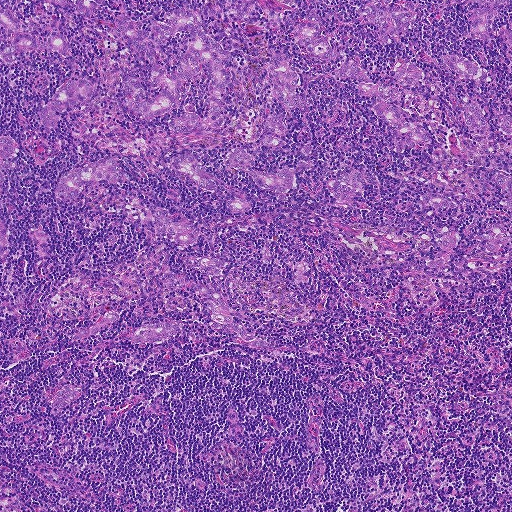
A 0.93-mm field of an H&E-stained sentinel lymph node from a breast-cancer patient (whole-slide image), shown at about 5×.
Outlines of the eight largest metastatic tumour regions, each a closed clockwise path in crop pixels (x, y), largest first: region 1: (181, 6), (196, 17), (195, 26), (205, 27), (210, 37), (230, 52), (226, 56), (230, 79), (222, 110), (224, 127), (184, 133), (167, 126), (168, 121), (184, 114), (207, 114), (209, 106), (204, 104), (210, 82), (205, 69), (181, 85), (180, 102), (166, 113), (144, 119), (129, 109), (126, 79), (137, 79), (146, 101), (152, 102), (164, 83), (153, 88), (149, 83), (149, 60), (119, 35), (116, 17), (127, 12), (137, 30), (148, 31); region 2: (350, 57), (355, 59), (373, 84), (385, 81), (390, 83), (397, 93), (402, 118), (418, 126), (431, 138), (431, 144), (396, 151), (396, 129), (380, 120), (378, 114), (376, 109), (380, 98), (367, 96), (359, 89), (359, 83), (365, 82), (334, 77), (332, 72); region 3: (377, 0), (392, 0), (387, 6), (389, 6), (401, 4), (405, 0), (411, 0), (414, 5), (410, 22), (394, 40), (384, 45), (380, 41), (377, 28), (362, 19), (359, 14), (359, 8), (363, 3), (378, 2); region 4: (107, 157), (114, 160), (116, 165), (125, 173), (125, 179), (122, 184), (116, 185), (105, 180), (87, 181), (77, 195), (60, 202), (56, 199), (58, 181), (84, 166); region 5: (8, 3), (19, 25), (20, 32), (26, 33), (42, 43), (47, 41), (54, 32), (60, 33), (64, 38), (68, 49), (68, 55), (63, 56), (58, 52), (46, 49), (23, 50), (18, 53), (17, 59), (6, 62), (0, 57), (0, 52), (13, 42), (15, 34), (0, 25), (0, 7); region 6: (243, 148), (254, 153), (256, 158), (252, 163), (252, 169), (269, 173), (286, 168), (292, 171), (295, 182), (290, 193), (284, 193), (266, 189), (256, 182), (249, 172), (226, 164), (223, 159), (232, 150); region 7: (76, 78), (88, 80), (93, 92), (90, 96), (59, 114), (61, 120), (57, 125), (51, 127), (46, 126), (40, 116), (40, 110), (43, 105), (53, 98), (71, 79); region 8: (281, 53), (286, 57), (290, 68), (298, 77), (298, 83), (294, 88), (294, 94), (305, 96), (308, 101), (306, 105), (300, 107), (288, 107), (283, 105), (274, 96), (272, 91), (269, 70), (271, 58), (276, 54).
Region 1 encloses a non-tumour hole of about 10% of its area.
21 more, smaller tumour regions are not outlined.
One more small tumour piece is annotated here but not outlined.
Tumour covers about 10% of the frame.